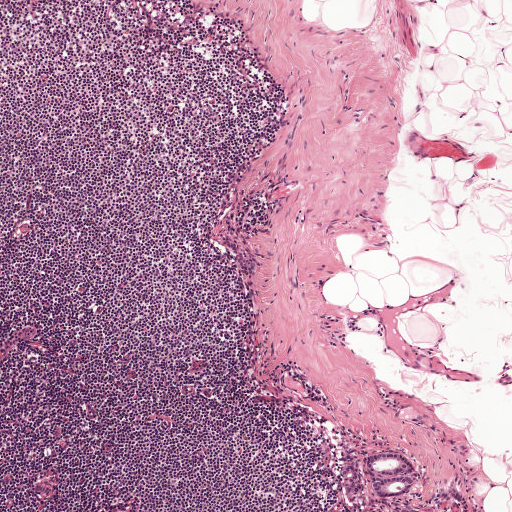
Lymph node section stained with H&E, from a whole-slide image of a breast-cancer sentinel node. Magnification about 5×, about 1 mm across the frame.
Outlines of four tumour regions, largest first (closed clockwise paths, crop pixels): region 1: (394, 450), (409, 457), (416, 464), (421, 474), (418, 484), (412, 493), (402, 497), (380, 499), (375, 498), (369, 489), (363, 458), (373, 453); region 2: (348, 453), (357, 458), (364, 480), (364, 487), (351, 496), (346, 491), (343, 468); region 3: (222, 237), (228, 237), (247, 253), (255, 262), (257, 274), (251, 276), (240, 272), (230, 249), (221, 241); region 4: (454, 488), (459, 490), (462, 502), (459, 502), (453, 500), (444, 501), (435, 497), (437, 494).
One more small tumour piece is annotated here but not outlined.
Tumour covers under 5% of the frame.